Image:
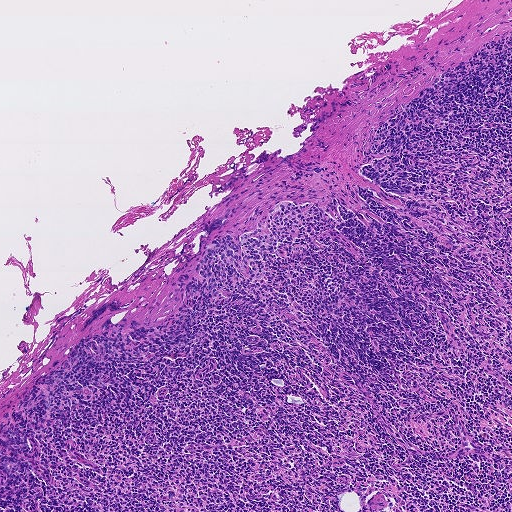
This is a crop of a whole-slide image: an H&E-stained breast-cancer sentinel lymph node section at roughly 5× magnification (the crop spans about 0.93 mm).
Question:
Does this lymph node field contain metastatic tumour?
Answer:
No, this field holds no outlined metastasis.